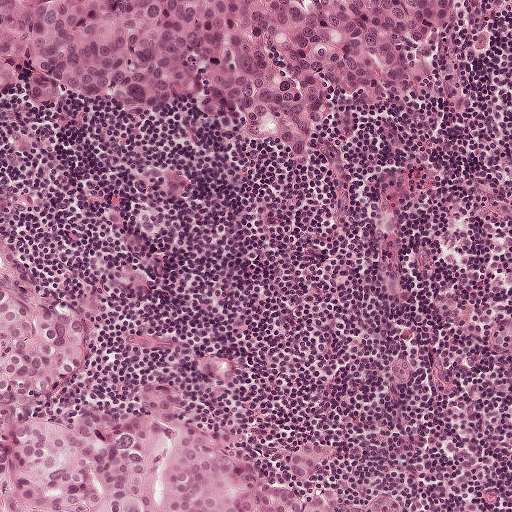
Lymph node section stained with H&E, from a whole-slide image of a breast-cancer sentinel node. Magnification about 10×, about 0.5 mm across the frame.
Question: Outline the metastatic carcinoma in this image, as closed paths of (x, y) pixel coordinates.
Answer: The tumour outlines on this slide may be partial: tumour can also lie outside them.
Outlines of two tumour regions, largest first (closed clockwise paths, crop pixels): region 1: (0, 0), (460, 0), (445, 43), (464, 80), (463, 103), (422, 94), (369, 110), (369, 92), (331, 97), (308, 165), (212, 128), (191, 99), (166, 120), (115, 112), (96, 94), (70, 94), (52, 113), (4, 100); region 2: (0, 219), (46, 293), (78, 313), (90, 341), (78, 380), (31, 415), (71, 425), (82, 410), (128, 412), (143, 386), (170, 382), (200, 434), (244, 437), (274, 482), (290, 454), (329, 441), (337, 461), (310, 496), (331, 488), (350, 500), (345, 511), (0, 511).
About 35% of the image area is annotated as tumour.